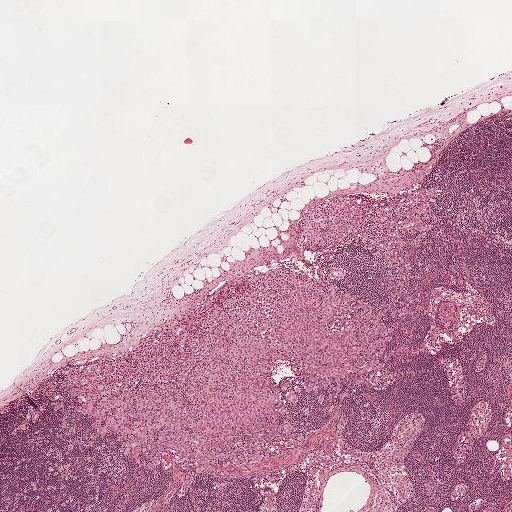
This is a crop of a whole-slide image: an H&E-stained breast-cancer sentinel lymph node section at roughly 2.5× magnification (the crop spans about 2.0 mm).
Question: Which parts of this field are metastatic tumour? Answer with the outline of each region, in pixels.
Answer: Boundaries of three metastatic tumour regions, simplified and listed clockwise, largest first: region 1: (341, 268), (333, 283), (384, 308), (392, 328), (380, 368), (347, 375), (328, 414), (325, 391), (319, 404), (286, 359), (273, 362), (303, 440), (252, 464), (199, 473), (166, 450), (151, 470), (75, 409), (50, 408), (52, 370), (120, 356), (154, 321), (238, 274), (318, 279); region 2: (417, 189), (441, 192), (427, 201), (423, 221), (430, 228), (418, 245), (409, 242), (417, 232), (399, 233), (400, 257), (418, 277), (408, 280), (412, 300), (406, 317), (390, 318), (384, 263), (359, 243), (327, 253), (296, 248), (299, 219), (314, 203), (347, 193), (385, 198); region 3: (296, 387), (298, 388), (300, 390), (300, 394), (298, 401), (296, 402), (293, 403), (289, 402), (287, 399), (286, 393), (287, 391).
About 20% of the image area is annotated as tumour.